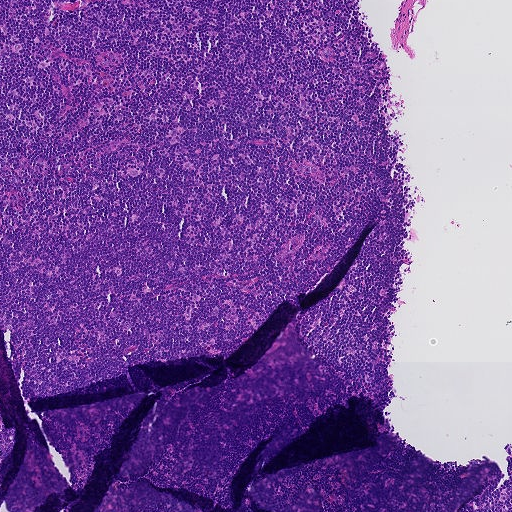
H&E-stained section of a sentinel lymph node (breast cancer), from a whole-slide image, viewed at about 5×: the field is about 0.93 mm across.
Question: Does this lymph node field contain metastatic tumour?
Answer: No. No metastatic tumour is outlined in this field.